A 1-mm field of an H&E-stained sentinel lymph node from a breast-cancer patient (whole-slide image), shown at about 5×.
Image:
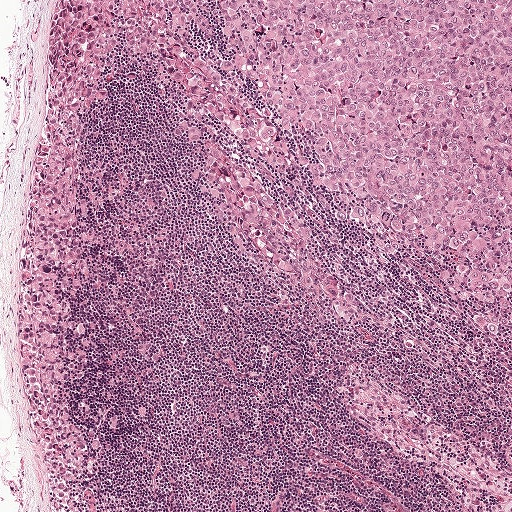
Question:
Show where the tumour is in this image.
Answer:
Tumour region outline (a closed clockwise path, crop pixels): (46, 0), (511, 0), (511, 363), (327, 220), (324, 249), (392, 328), (368, 336), (316, 309), (212, 224), (158, 96), (124, 78), (94, 137), (115, 187), (95, 213), (87, 276), (105, 344), (102, 395), (119, 422), (98, 458), (94, 511), (54, 511), (19, 344), (19, 213), (41, 128).
About 50% of the image area is annotated as tumour.